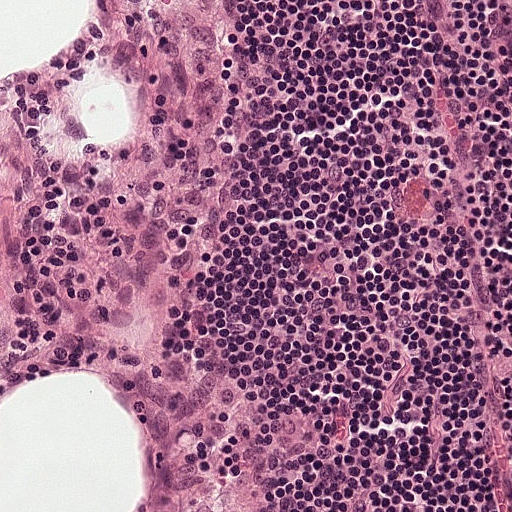
A 0.25-mm field of an H&E-stained sentinel lymph node from a breast-cancer patient (whole-slide image), shown at about 20×.
Question: Is there metastatic carcinoma in this field?
Answer: No: no metastatic tumour is outlined anywhere in this field.